This is a crop of a whole-slide image: an H&E-stained breast-cancer sentinel lymph node section at roughly 2.5× magnification (the crop spans about 1.9 mm).
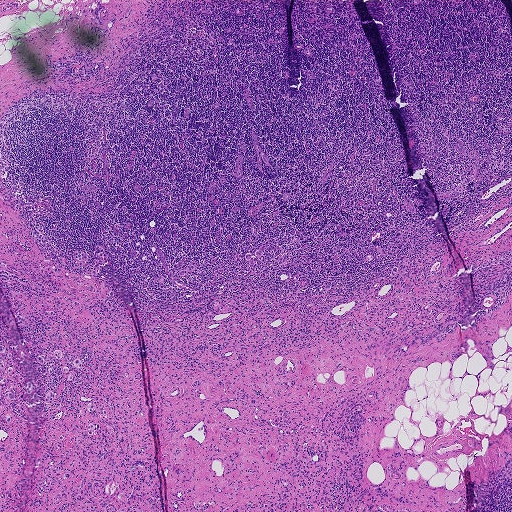
Boundaries of eight metastatic tumour regions, simplified and listed clockwise, largest first: region 1: (1, 269), (4, 269), (16, 276), (23, 277), (32, 282), (39, 282), (45, 286), (46, 289), (45, 292), (41, 292), (35, 290), (31, 284), (27, 283), (24, 284), (14, 280), (4, 282), (0, 279), (0, 270); region 2: (98, 245), (101, 246), (106, 252), (107, 259), (107, 262), (105, 264), (101, 264), (98, 265), (100, 272), (97, 274), (94, 275), (91, 274), (92, 270), (95, 270), (92, 264), (93, 261), (95, 258), (102, 260), (101, 259), (96, 255), (94, 252), (95, 246); region 3: (0, 374), (2, 374), (6, 378), (7, 381), (6, 384), (11, 383), (12, 389), (10, 391), (13, 393), (14, 396), (14, 399), (12, 400), (9, 399), (5, 394), (0, 393); region 4: (0, 345), (4, 345), (7, 351), (10, 352), (12, 355), (10, 357), (7, 356), (6, 354), (3, 354), (4, 360), (6, 366), (12, 367), (14, 368), (14, 371), (13, 374), (10, 374), (5, 371), (4, 368), (0, 370), (0, 360), (1, 359), (0, 359); region 5: (262, 247), (264, 250), (264, 253), (257, 258), (255, 265), (252, 266), (248, 264), (245, 254), (249, 253), (253, 253), (258, 248); region 6: (48, 390), (54, 392), (56, 398), (55, 401), (61, 402), (61, 409), (59, 410), (56, 409), (54, 407), (55, 404), (53, 402), (53, 399), (52, 402), (49, 404), (46, 403), (44, 401), (45, 394); region 7: (77, 250), (87, 253), (88, 256), (87, 259), (84, 261), (77, 260), (75, 258), (73, 254), (74, 251); region 8: (192, 262), (196, 263), (197, 267), (196, 270), (184, 274), (182, 277), (179, 274), (179, 271), (183, 270).
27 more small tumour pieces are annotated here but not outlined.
Tumour covers under 5% of the frame.